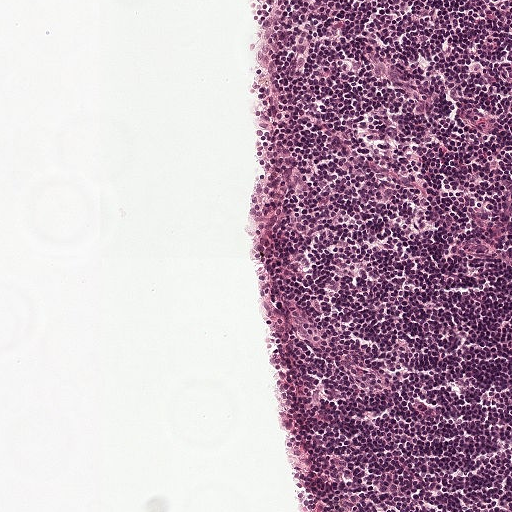
This is a crop of a whole-slide image: an H&E-stained breast-cancer sentinel lymph node section at roughly 10× magnification (the crop spans about 0.5 mm).
Question: Does this lymph node field contain metastatic tumour?
Answer: No. No metastatic tumour is outlined in this field.